Image:
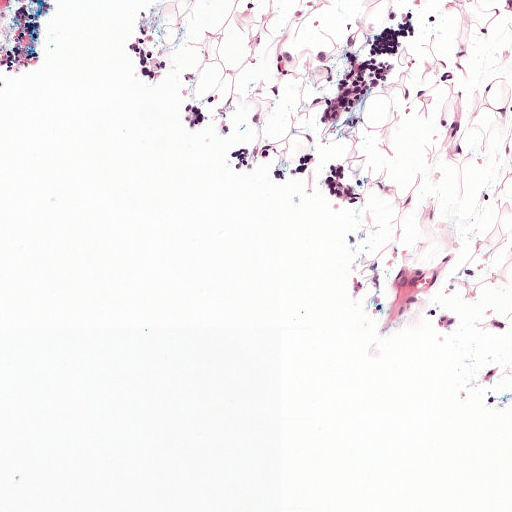
A 0.5-mm field of an H&E-stained sentinel lymph node from a breast-cancer patient (whole-slide image), shown at about 10×.
Question:
Which parts of this field are metastatic tumour?
Answer:
Three metastatic tumour regions, each outlined as a closed clockwise path in crop pixels (x, y), largest first: region 1: (357, 67), (383, 77), (379, 90), (330, 127), (317, 122), (336, 78); region 2: (342, 159), (355, 179), (362, 196), (347, 203), (324, 196), (324, 171), (335, 161); region 3: (134, 42), (149, 47), (168, 62), (158, 80), (141, 78), (128, 44).
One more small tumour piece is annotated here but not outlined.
Tumour covers under 5% of the frame.